Image:
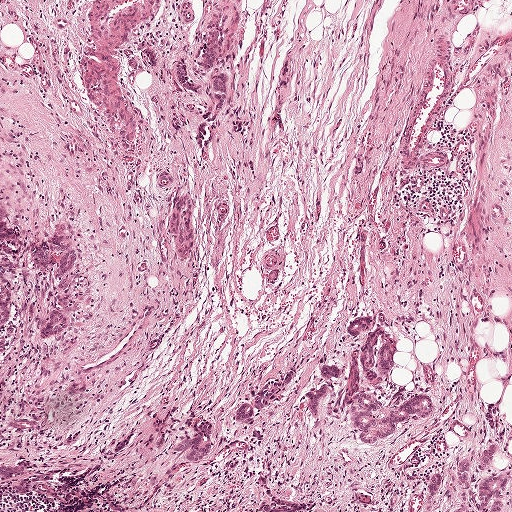
Lymph node section stained with H&E, from a whole-slide image of a breast-cancer sentinel node. Magnification about 5×, about 1 mm across the frame.
Question:
Trace the edge of each tumour region in this crop, as (x, y) pixel points.
Answer:
The eight largest tumour regions' boundaries, simplified and listed clockwise, largest first: region 1: (0, 194), (20, 218), (39, 229), (73, 228), (81, 232), (96, 261), (87, 305), (73, 336), (59, 355), (18, 381), (9, 399), (0, 404); region 2: (359, 390), (388, 404), (398, 402), (421, 392), (428, 395), (433, 407), (431, 418), (415, 420), (407, 416), (403, 424), (396, 425), (394, 434), (382, 439), (376, 439), (368, 445), (356, 440), (355, 431), (351, 423), (347, 422), (346, 402); region 3: (493, 444), (497, 447), (488, 468), (491, 474), (501, 473), (508, 480), (503, 496), (501, 511), (454, 511), (459, 503), (457, 467), (458, 464), (463, 461), (467, 463), (470, 472), (468, 506), (472, 507), (474, 496), (479, 486), (479, 479), (474, 467), (477, 448); region 4: (209, 43), (220, 46), (219, 56), (217, 61), (218, 69), (219, 71), (226, 72), (229, 79), (229, 111), (221, 115), (217, 113), (217, 106), (212, 99), (213, 86), (210, 77), (196, 69), (194, 65), (194, 54), (198, 49); region 5: (292, 367), (297, 370), (296, 380), (283, 389), (252, 421), (247, 421), (236, 417), (236, 411), (249, 398), (264, 388), (268, 379); region 6: (203, 418), (209, 420), (213, 426), (214, 443), (208, 455), (200, 462), (190, 462), (185, 456), (172, 451), (171, 448), (199, 426); region 7: (332, 363), (340, 368), (341, 373), (331, 381), (328, 394), (319, 403), (319, 413), (315, 417), (311, 417), (301, 396), (303, 393), (318, 386), (320, 381), (318, 372), (320, 365); region 8: (364, 315), (372, 319), (373, 324), (371, 330), (356, 339), (348, 337), (345, 333), (346, 324).
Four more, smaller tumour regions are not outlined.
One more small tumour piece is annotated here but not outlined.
About 10% of this field is tumour.